Question: 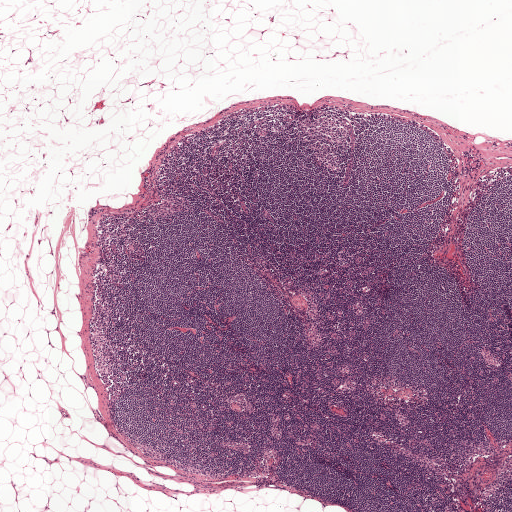
At roughly what magnification is this field shown?

Choices:
 (A) about 20×
 (B) about 5×
 (C) about 10×
 (D) about 40×
 (E) about 2.5×

Answer: (E) about 2.5×
This is a crop of a whole-slide image: an H&E-stained breast-cancer sentinel lymph node section at roughly 2.5× magnification (the crop spans about 2.0 mm).